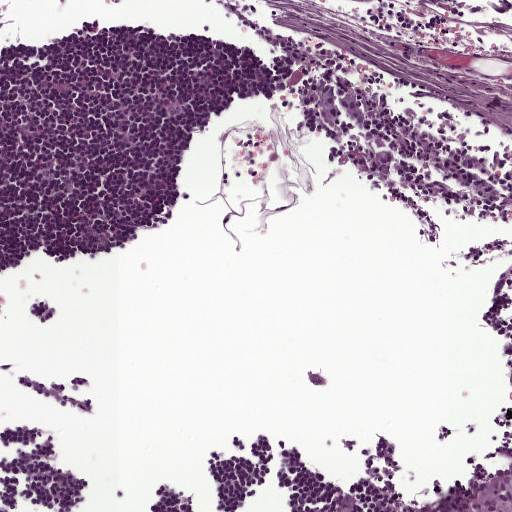
A 0.5-mm field of an H&E-stained sentinel lymph node from a breast-cancer patient (whole-slide image), shown at about 10×.
Outlines of four tumour regions, largest first (closed clockwise paths, crop pixels): region 1: (511, 460), (511, 511), (384, 511), (394, 500), (418, 496); region 2: (332, 84), (342, 93), (353, 95), (361, 113), (359, 123), (344, 121), (345, 129), (330, 130), (318, 114), (318, 88); region 3: (363, 148), (395, 149), (400, 159), (389, 176), (376, 171), (370, 165); region 4: (347, 486), (368, 511), (331, 511), (332, 500).
Under 5% of the image area is annotated as tumour.